H&E-stained section of a sentinel lymph node (breast cancer), from a whole-slide image, viewed at about 20×: the field is about 0.25 mm across.
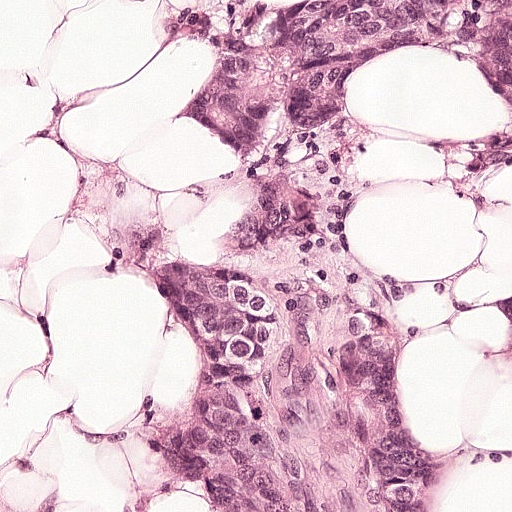
Question: Describe where the metastatic carcinoma lies in this crop.
Answer: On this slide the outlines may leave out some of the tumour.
The outlined metastatic tumour's edge, as a closed clockwise path of 6 points: (131, 0), (511, 0), (511, 511), (174, 511), (152, 288), (131, 266).
The annotated tumour makes up about 70% of the crop.